H&E-stained section of a sentinel lymph node (breast cancer), from a whole-slide image, viewed at about 40×: the field is about 0.13 mm across.
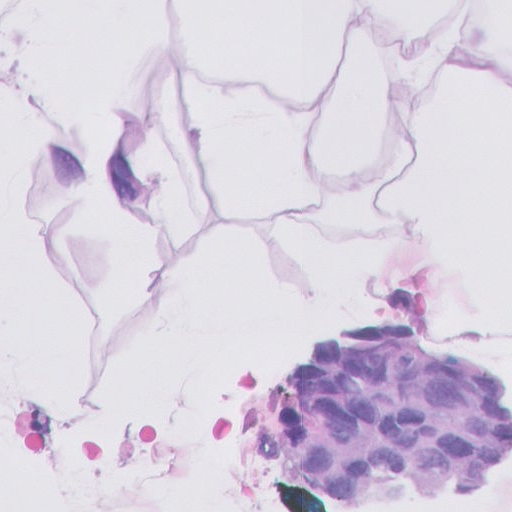
Metastatic tumour outline, simplified to 7 points and listed clockwise in crop pixels (x, y): (415, 279), (511, 350), (511, 494), (405, 511), (295, 511), (217, 441), (311, 294).
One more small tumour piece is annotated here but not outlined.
About 20% of this field is tumour.